Question: 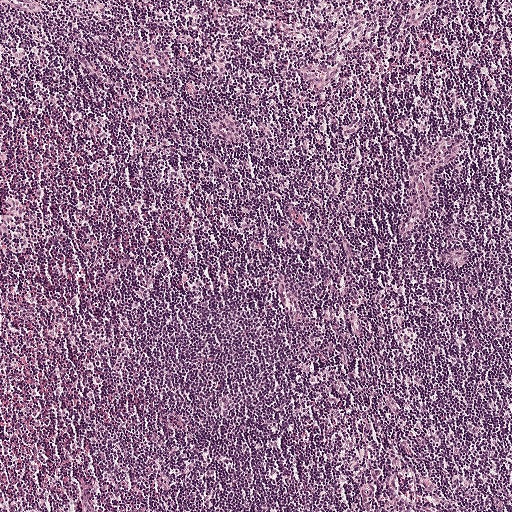
About what magnification does this crop show?

Choices:
 (A) about 20×
 (B) about 40×
 (C) about 5×
 (D) about 10×
 (E) about 2.5×

Answer: (C) about 5×
Lymph node section stained with H&E, from a whole-slide image of a breast-cancer sentinel node. Magnification about 5×, about 1 mm across the frame.